Image:
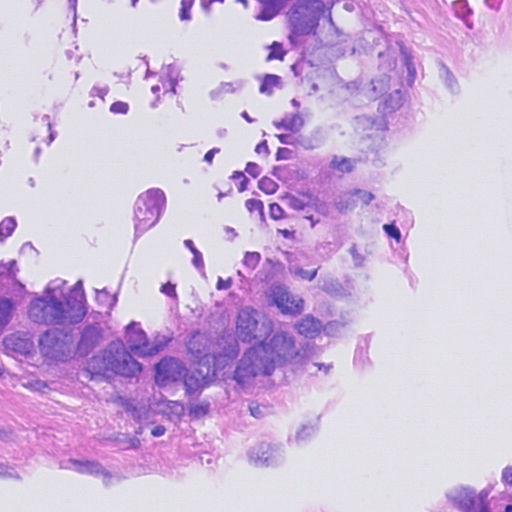
Lymph node section stained with H&E, from a whole-slide image of a breast-cancer sentinel node. Magnification about 40×, about 0.12 mm across the frame.
Question:
Describe where the metastatic carcinoma lies in this crop.
Answer:
One metastatic tumour region; its boundary, reduced to 12 corners and listed clockwise: (0, 0), (365, 0), (397, 25), (419, 85), (380, 205), (390, 269), (360, 327), (316, 370), (267, 412), (202, 418), (141, 415), (0, 370).
About 60% of the image area is annotated as tumour.